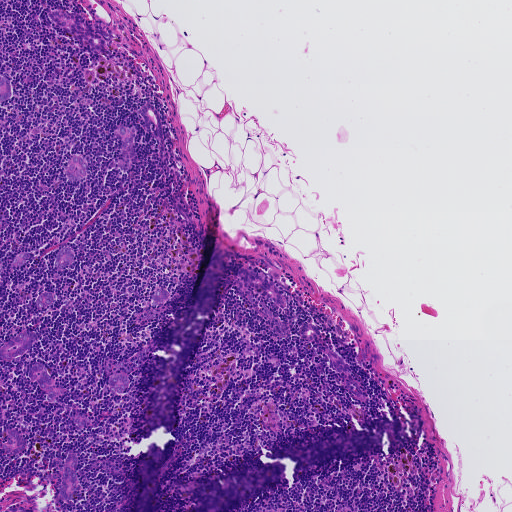
Lymph node section stained with H&E, from a whole-slide image of a breast-cancer sentinel node. Magnification about 5×, about 0.93 mm across the frame.
The eight largest tumour regions' boundaries, simplified and listed clockwise, largest first: region 1: (51, 10), (56, 10), (76, 13), (86, 24), (107, 28), (112, 37), (109, 51), (105, 54), (100, 54), (93, 46), (78, 43), (53, 21), (47, 13); region 2: (242, 268), (272, 278), (286, 293), (287, 304), (282, 306), (273, 302), (255, 288), (249, 289), (242, 297), (235, 283), (238, 279), (238, 269); region 3: (74, 451), (78, 456), (76, 471), (79, 485), (79, 490), (74, 500), (65, 502), (61, 500), (58, 480), (52, 479), (53, 474), (55, 472), (59, 475), (60, 483), (67, 467), (66, 457), (69, 452); region 4: (24, 330), (29, 330), (33, 332), (36, 336), (35, 341), (18, 358), (8, 361), (0, 361), (0, 348); region 5: (38, 362), (47, 368), (54, 387), (65, 388), (65, 393), (49, 402), (47, 393), (36, 380), (33, 382), (29, 378), (29, 369), (33, 363); region 6: (152, 103), (158, 112), (164, 136), (161, 139), (152, 135), (145, 126), (140, 114), (143, 104); region 7: (120, 125), (132, 126), (136, 130), (134, 139), (137, 154), (134, 159), (129, 160), (126, 157), (122, 148), (118, 129); region 8: (74, 154), (84, 156), (86, 175), (83, 178), (74, 181), (69, 180), (64, 171), (70, 162), (70, 157).
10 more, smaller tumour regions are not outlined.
Tumour covers about 5% of the frame.